Question: 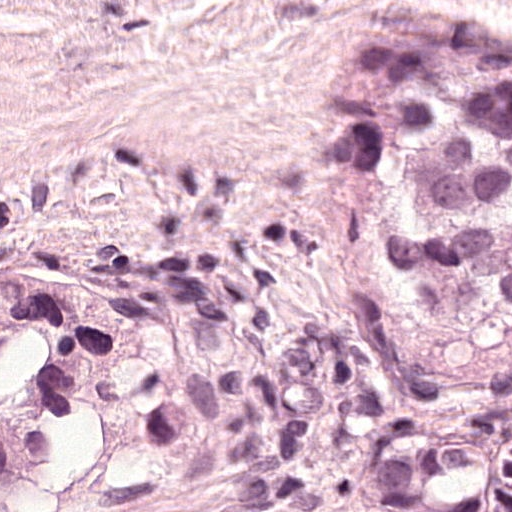
Which magnification is this H&E lymph node field most likely shown at?

Choices:
 (A) about 2.5×
 (B) about 10×
 (C) about 20×
 (D) about 40×
 (E) about 5×

Answer: (D) about 40×
This is a crop of a whole-slide image: an H&E-stained breast-cancer sentinel lymph node section at roughly 40× magnification (the crop spans about 0.12 mm).
Boundaries of three metastatic tumour regions, simplified and listed clockwise, largest first: region 1: (0, 264), (51, 274), (64, 288), (114, 288), (144, 315), (194, 308), (310, 369), (343, 444), (343, 483), (294, 497), (280, 511), (0, 511); region 2: (435, 31), (511, 49), (511, 366), (473, 366), (432, 347), (382, 297), (351, 235), (335, 135), (353, 78), (373, 49); region 3: (446, 431), (476, 447), (492, 447), (511, 440), (511, 511), (375, 511), (371, 508), (366, 467), (416, 438).
About 45% of this field is tumour.